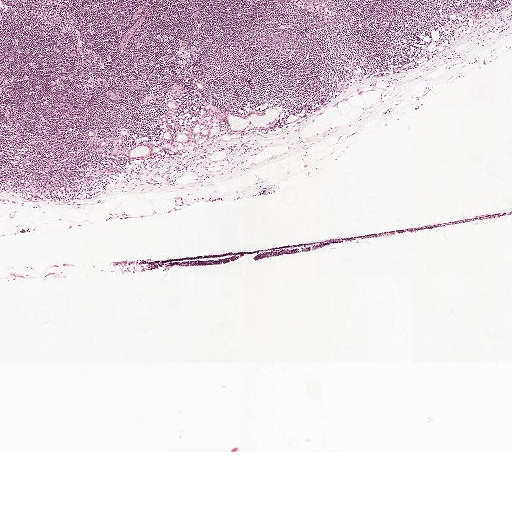
Lymph node section stained with H&E, from a whole-slide image of a breast-cancer sentinel node. Magnification about 2.5×, about 2.0 mm across the frame.
Boundaries of two metastatic tumour regions, simplified and listed clockwise, largest first: region 1: (207, 95), (211, 104), (237, 114), (267, 107), (279, 113), (269, 126), (255, 129), (249, 124), (240, 132), (219, 121), (219, 134), (189, 151), (137, 160), (113, 155), (110, 143), (101, 148), (88, 145), (85, 133), (90, 129), (99, 138), (114, 137), (117, 130), (127, 129), (120, 149), (154, 144), (165, 127), (154, 122), (165, 110), (165, 100), (177, 104), (174, 114), (166, 117), (167, 124), (174, 128), (171, 122), (177, 119), (182, 128), (203, 111); region 2: (173, 82), (174, 82), (180, 86), (182, 90), (182, 92), (182, 95), (175, 99), (174, 99), (167, 95), (166, 94), (166, 92).
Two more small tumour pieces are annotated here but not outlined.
Under 5% of the image area is annotated as tumour.